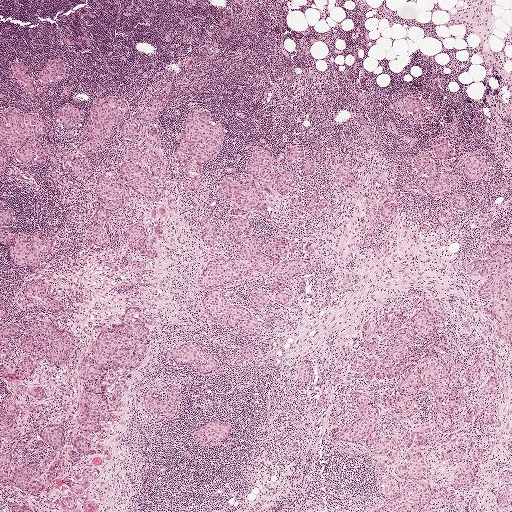
Lymph node section stained with H&E, from a whole-slide image of a breast-cancer sentinel node. Magnification about 2.5×, about 2.0 mm across the frame.
Question: Outline the metastatic carcinoma in this image, as closed paths of (x, y) pixel coordinates.
Answer: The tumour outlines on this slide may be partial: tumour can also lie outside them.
Outlines of eight tumour regions, largest first (closed clockwise paths, crop pixels): region 1: (136, 305), (154, 318), (148, 351), (120, 398), (121, 408), (115, 411), (120, 419), (102, 420), (101, 434), (95, 438), (91, 454), (75, 463), (67, 458), (73, 448), (72, 438), (79, 430), (78, 402), (82, 385), (75, 368), (95, 338), (120, 325), (127, 308); region 2: (271, 147), (273, 176), (271, 182), (267, 184), (272, 191), (270, 194), (263, 192), (269, 204), (266, 217), (255, 210), (242, 217), (249, 221), (254, 233), (261, 238), (261, 250), (282, 234), (288, 236), (290, 245), (278, 264), (265, 275), (254, 271), (233, 284), (204, 290), (199, 287), (197, 281), (204, 264), (217, 255), (235, 258), (239, 248), (235, 241), (237, 233), (227, 224), (235, 203), (220, 196), (217, 189), (227, 177), (248, 178), (247, 162), (255, 148); region 3: (209, 108), (214, 120), (225, 124), (226, 132), (220, 153), (212, 157), (209, 163), (202, 164), (204, 182), (200, 190), (196, 192), (188, 189), (190, 181), (182, 176), (184, 164), (174, 154), (177, 138), (185, 120), (194, 109); region 4: (101, 96), (122, 98), (126, 103), (125, 114), (117, 127), (111, 130), (107, 142), (91, 153), (89, 174), (86, 176), (81, 176), (74, 171), (72, 162), (79, 153), (80, 144), (89, 126), (91, 106); region 5: (196, 341), (205, 351), (215, 357), (220, 365), (218, 372), (213, 375), (205, 375), (194, 371), (193, 362), (182, 368), (177, 366), (175, 361), (163, 358), (164, 353), (170, 348); region 6: (206, 420), (228, 422), (232, 428), (231, 436), (217, 447), (199, 444), (192, 433); region 7: (74, 103), (83, 112), (83, 117), (73, 127), (62, 127), (54, 118), (55, 112), (62, 104); region 8: (0, 294), (2, 294), (4, 297), (3, 303), (6, 306), (8, 309), (8, 316), (6, 318), (0, 318).
The annotated tumour makes up about 5% of the crop.